Question: 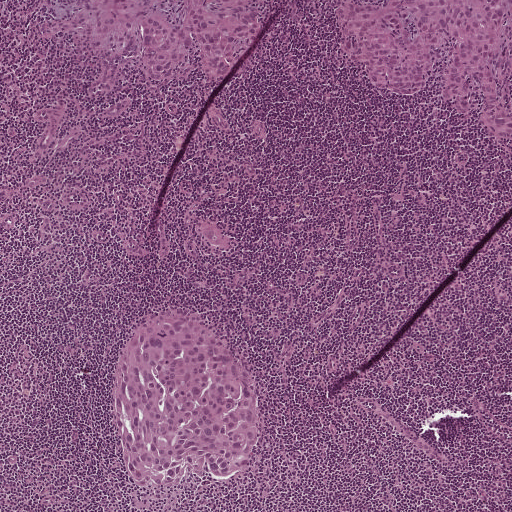
H&E-stained section of a sentinel lymph node (breast cancer), from a whole-slide image, viewed at about 5×: the field is about 1 mm across.
About how much of this crop is taken up by metastatic carcinoma?

Choices:
 (A) none: no tumour is outlined
 (B) about 10% to 20%
 (C) about 5% or less
 (D) about 50% or more
 (E) about 25% to 45%

Answer: (B) about 10% to 20%
About 20% of the field is tumour.
Three metastatic tumour regions, each outlined as a closed clockwise path in crop pixels (x, y), largest first: region 1: (181, 311), (203, 316), (247, 364), (265, 425), (261, 446), (232, 477), (210, 480), (189, 472), (154, 491), (134, 486), (115, 426), (115, 362), (158, 314); region 2: (338, 0), (511, 0), (511, 143), (488, 141), (480, 124), (479, 97), (462, 120), (446, 110), (438, 92), (446, 55), (435, 76), (407, 102), (372, 89), (339, 43), (333, 6); region 3: (283, 0), (263, 1), (255, 59), (248, 77), (232, 88), (197, 74), (162, 96), (144, 93), (128, 59), (116, 95), (97, 99), (85, 86), (93, 68), (90, 50), (78, 35), (60, 40), (42, 34), (45, 15), (34, 2).